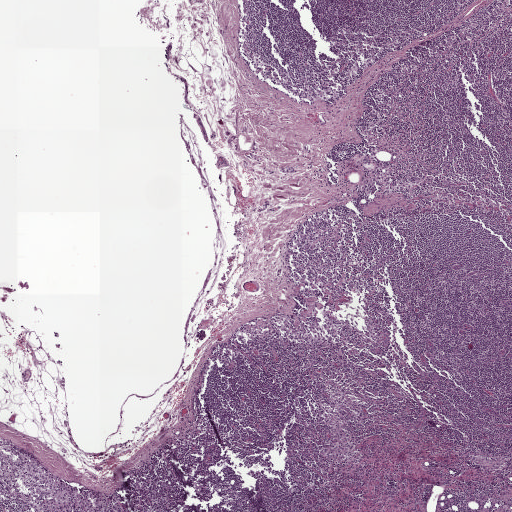
H&E-stained section of a sentinel lymph node (breast cancer), from a whole-slide image, viewed at about 2.5×: the field is about 2.0 mm across.